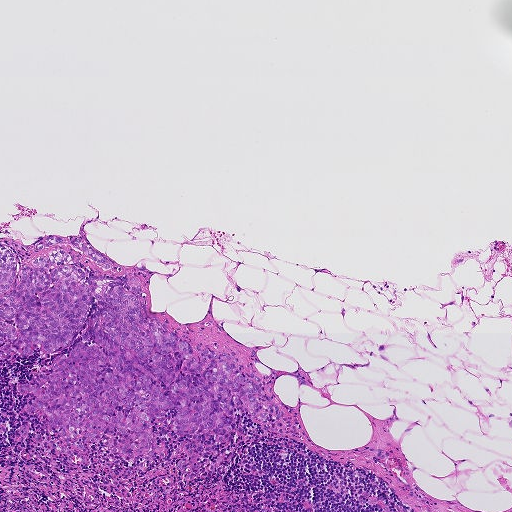
Lymph node section stained with H&E, from a whole-slide image of a breast-cancer sentinel node. Magnification about 5×, about 0.93 mm across the frame.
Four metastatic tumour regions, each outlined as a closed clockwise path in crop pixels (x, y), largest first: region 1: (0, 244), (31, 266), (59, 249), (87, 276), (138, 279), (146, 314), (196, 359), (231, 352), (269, 376), (301, 437), (265, 431), (246, 407), (228, 442), (177, 434), (172, 409), (151, 422), (163, 458), (128, 461), (84, 436), (77, 450), (20, 390), (69, 347), (0, 355); region 2: (50, 235), (62, 237), (79, 236), (96, 251), (115, 262), (116, 265), (122, 268), (122, 272), (118, 272), (110, 270), (106, 272), (90, 258), (72, 247), (65, 244), (61, 246), (53, 245), (36, 252), (32, 250), (33, 246); region 3: (182, 440), (186, 440), (190, 442), (187, 445), (186, 449), (190, 448), (193, 450), (193, 453), (187, 458), (187, 462), (181, 471), (177, 471), (175, 468), (176, 464), (184, 454), (184, 451), (180, 444); region 4: (48, 440), (52, 440), (72, 452), (72, 460), (67, 460), (68, 455), (59, 453), (51, 448), (48, 445).
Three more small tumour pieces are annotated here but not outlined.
About 15% of this field is tumour.